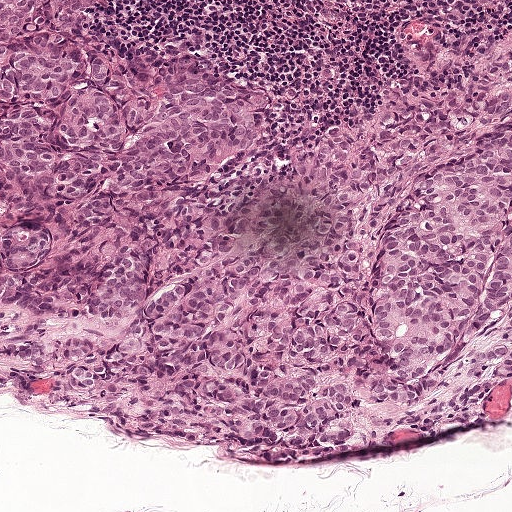
H&E-stained section of a sentinel lymph node (breast cancer), from a whole-slide image, viewed at about 10×: the field is about 0.5 mm across.
Metastatic tumour outline, simplified to 24 points and listed clockwise in crop pixels (x, y): (0, 0), (100, 0), (160, 54), (257, 90), (270, 110), (250, 146), (207, 178), (208, 207), (243, 204), (341, 126), (428, 101), (489, 107), (511, 89), (511, 388), (464, 419), (424, 424), (369, 409), (277, 447), (201, 446), (156, 420), (90, 419), (57, 401), (48, 378), (1, 357).
About 65% of this field is tumour.